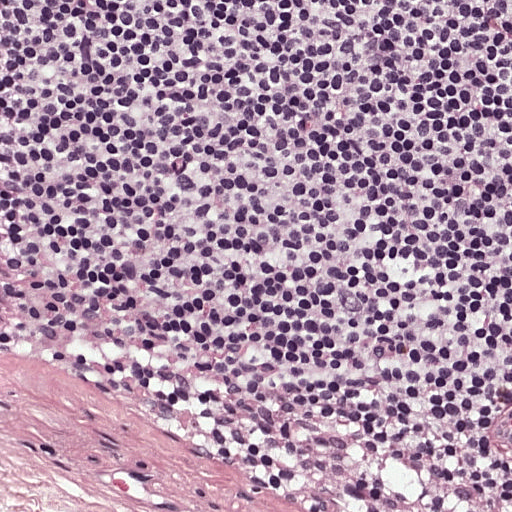
Lymph node section stained with H&E, from a whole-slide image of a breast-cancer sentinel node. Magnification about 20×, about 0.25 mm across the frame.